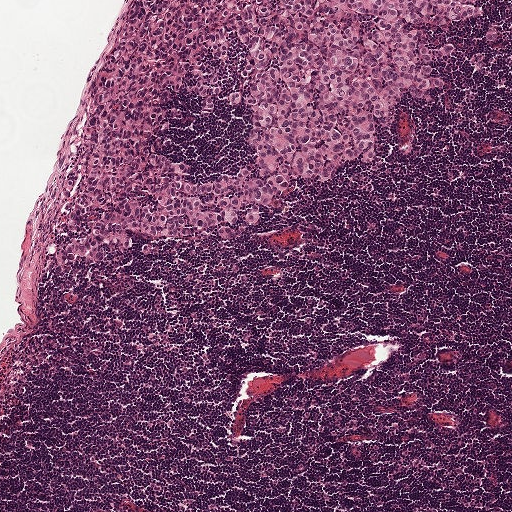
Lymph node section stained with H&E, from a whole-slide image of a breast-cancer sentinel node. Magnification about 5×, about 1 mm across the frame.
Tumour region outline (a closed clockwise path, crop pixels): (124, 0), (492, 0), (475, 21), (434, 31), (434, 43), (456, 47), (444, 65), (450, 86), (425, 103), (401, 97), (370, 138), (369, 163), (298, 180), (226, 243), (180, 245), (155, 261), (137, 254), (133, 230), (111, 265), (50, 272), (39, 262), (45, 224).
About 30% of this field is tumour.